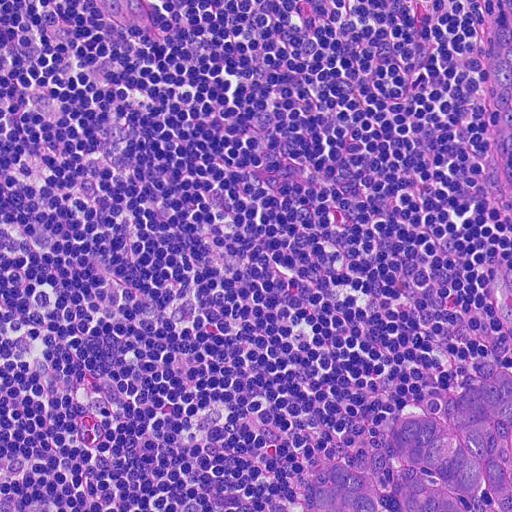
This is a crop of a whole-slide image: an H&E-stained breast-cancer sentinel lymph node section at roughly 20× magnification (the crop spans about 0.23 mm).
Question: Which parts of this field are metastatic tumour? Answer with the outline of each region, in pixels.
Answer: The outlined metastatic tumour's edge, as a closed clockwise path of 12 points: (500, 363), (511, 369), (511, 511), (298, 511), (308, 479), (329, 459), (356, 447), (386, 444), (398, 418), (422, 400), (451, 392), (472, 370).
About 10% of this field is tumour.